Question: 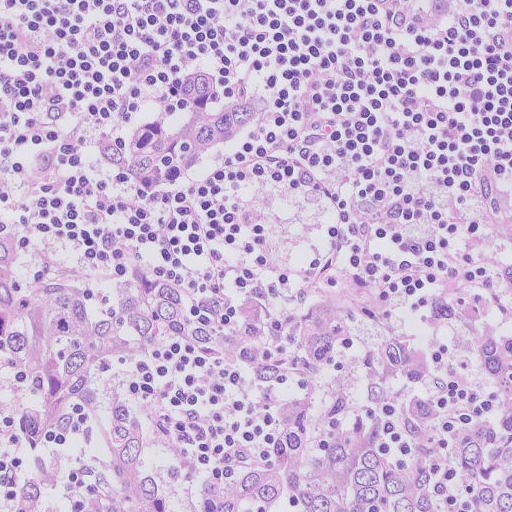
Lymph node section stained with H&E, from a whole-slide image of a breast-cancer sentinel node. Magnification about 20×, about 0.26 mm across the frame.
Estimate the proportion of this field that is metastatic tumour.

Choices:
 (A) about 10% to 20%
 (B) none: no tumour is outlined
 (C) about 5% or less
 (D) about 25% to 45%
 (E) about 50% or more

Answer: (E) about 50% or more
About 60% of the field is tumour.
Metastatic tumour outline, simplified to 15 points and listed clockwise in crop pixels (x, y): (176, 68), (265, 70), (266, 114), (237, 151), (204, 184), (120, 212), (144, 251), (416, 277), (511, 249), (511, 511), (0, 511), (0, 145), (58, 181), (100, 168), (111, 126).
Question: 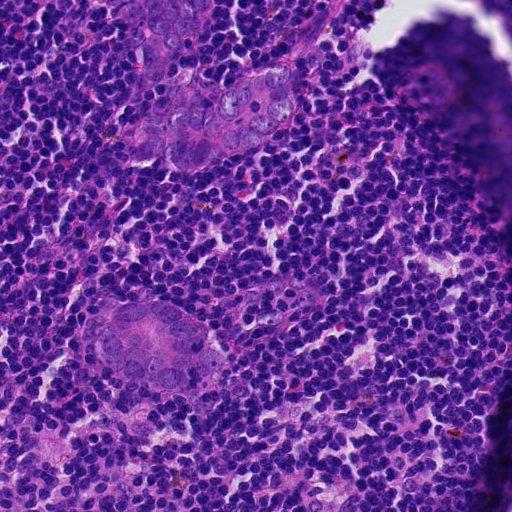
A 0.23-mm field of an H&E-stained sentinel lymph node from a breast-cancer patient (whole-slide image), shown at about 20×.
Estimate the proportion of this field that is metastatic tumour.

Choices:
 (A) about 50% or more
 (B) about 5% or less
 (C) about 10% to 20%
 (D) none: no tumour is outlined
 (E) about 25% to 45%

Answer: (C) about 10% to 20%
About 10% of the field is tumour.
Outlines of two tumour regions, largest first (closed clockwise paths, crop pixels): region 1: (90, 0), (215, 0), (198, 36), (172, 68), (211, 80), (214, 98), (263, 64), (282, 59), (295, 78), (294, 119), (263, 143), (206, 167), (148, 162), (134, 148), (132, 127), (168, 104), (181, 88), (164, 76), (146, 84), (124, 26); region 2: (144, 296), (183, 308), (226, 347), (226, 366), (212, 382), (171, 392), (129, 384), (110, 372), (94, 359), (84, 342), (89, 321), (124, 299).
Question: 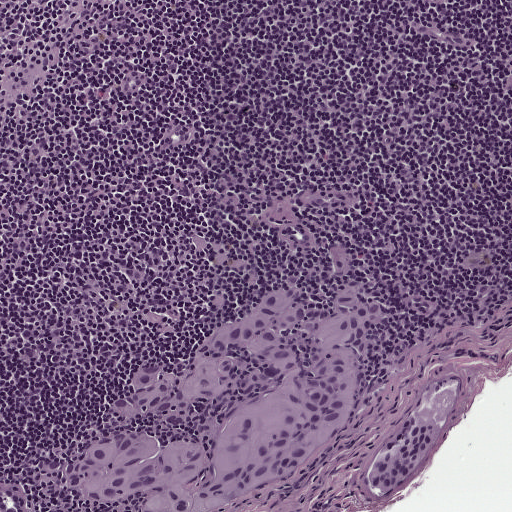
Lymph node section stained with H&E, from a whole-slide image of a breast-cancer sentinel node. Magnification about 10×, about 0.5 mm across the frame.
Estimate the proportion of this field that is metastatic tumour.

Choices:
 (A) about 5% or less
 (B) about 25% to 45%
 (C) about 50% or more
 (D) about 10% to 20%
 (E) none: no tumour is outlined

Answer: (D) about 10% to 20%
About 20% of the field is tumour.
Outlines of two tumour regions, largest first (closed clockwise paths, crop pixels): region 1: (340, 240), (357, 256), (361, 285), (391, 314), (350, 410), (288, 483), (214, 511), (139, 511), (132, 500), (86, 504), (36, 471), (36, 456), (48, 450), (163, 419), (99, 423), (94, 409), (137, 362), (168, 367), (274, 283), (291, 284), (316, 308), (335, 287), (326, 246); region 2: (421, 413), (439, 417), (441, 431), (409, 484), (396, 494), (374, 498), (366, 488), (365, 478), (375, 448), (398, 428), (407, 416).
Question: 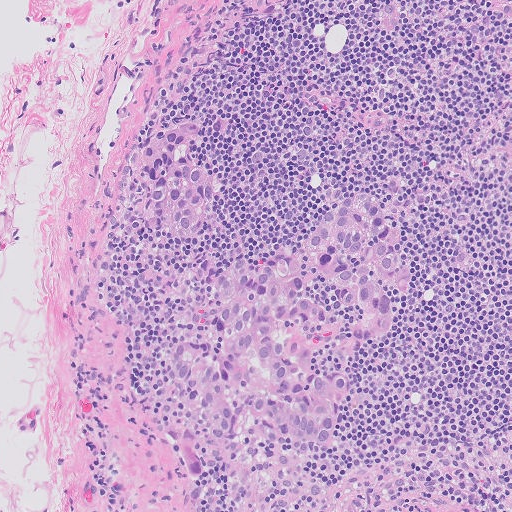
Lymph node section stained with H&E, from a whole-slide image of a breast-cancer sentinel node. Magnification about 10×, about 0.51 mm across the frame.
Estimate the proportion of this field that is metastatic tumour.

Choices:
 (A) about 5% or less
 (B) about 25% to 45%
 (C) none: no tumour is outlined
 (D) about 50% or more
 (E) about 10% to 20%

Answer: (E) about 10% to 20%
Outlines of two tumour regions, largest first (closed clockwise paths, crop pixels): region 1: (371, 192), (393, 219), (410, 269), (383, 338), (346, 362), (320, 354), (319, 367), (346, 379), (335, 448), (310, 452), (255, 435), (222, 454), (211, 448), (198, 485), (185, 480), (170, 454), (202, 434), (169, 375), (170, 346), (209, 336), (212, 282), (228, 262), (297, 244), (346, 193); region 2: (181, 120), (196, 120), (204, 128), (192, 152), (215, 166), (217, 196), (214, 208), (197, 232), (186, 240), (172, 240), (160, 234), (148, 226), (138, 212), (138, 198), (124, 174), (124, 160), (143, 135), (155, 127).
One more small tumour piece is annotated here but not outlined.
About 20% of the field is tumour.